H&E-stained section of a sentinel lymph node (breast cancer), from a whole-slide image, viewed at about 5×: the field is about 1 mm across.
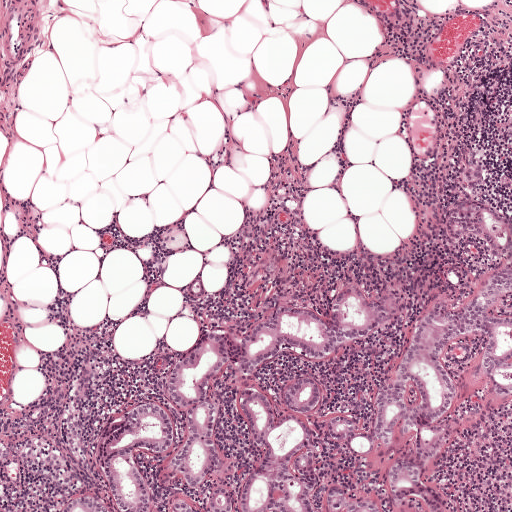
Two metastatic tumour regions, each outlined as a closed clockwise path in crop pixels (x, y), largest first: region 1: (468, 144), (470, 176), (511, 196), (511, 397), (478, 408), (443, 462), (462, 511), (59, 511), (99, 492), (105, 422), (161, 395), (206, 328), (237, 338), (312, 310), (334, 288), (366, 289), (389, 308), (381, 337), (327, 364), (320, 394), (379, 384), (417, 297), (477, 270), (442, 159); region 2: (196, 277), (204, 277), (207, 287), (205, 299), (194, 299), (185, 293), (188, 283).
The annotated tumour makes up about 30% of the crop.